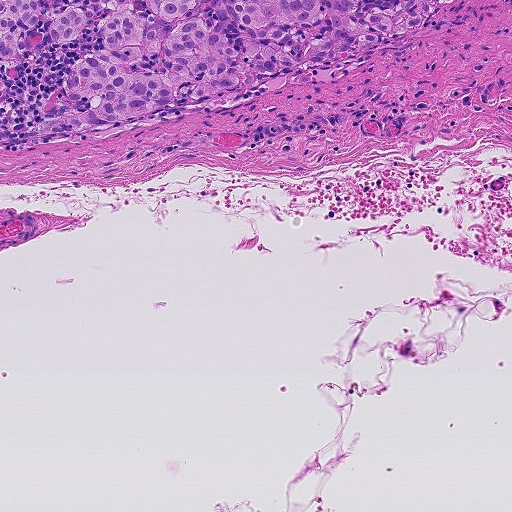
This is a crop of a whole-slide image: an H&E-stained breast-cancer sentinel lymph node section at roughly 10× magnification (the crop spans about 0.46 mm).
This field holds annotated metastatic tumour.
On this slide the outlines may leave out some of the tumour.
Tumour region outline (a closed clockwise path, crop pixels): (0, 0), (444, 0), (421, 26), (385, 47), (248, 96), (166, 110), (127, 126), (106, 126), (62, 84), (70, 65), (106, 47), (100, 20), (85, 40), (5, 62).
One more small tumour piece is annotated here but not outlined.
The annotated tumour makes up about 15% of the crop.